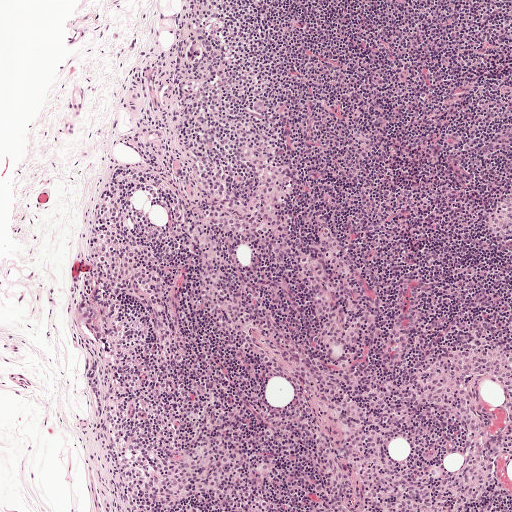
Lymph node section stained with H&E, from a whole-slide image of a breast-cancer sentinel node. Magnification about 5×, about 1 mm across the frame.
Question: Describe where the metastatic carcinoma lies in this crop.
Answer: Outlines of two tumour regions, largest first (closed clockwise paths, crop pixels): region 1: (86, 296), (93, 298), (100, 306), (99, 322), (103, 336), (98, 339), (80, 326), (73, 313), (74, 305), (79, 299); region 2: (195, 39), (200, 43), (202, 52), (201, 60), (196, 63), (191, 63), (188, 60), (188, 46).
Under 5% of the image area is annotated as tumour.

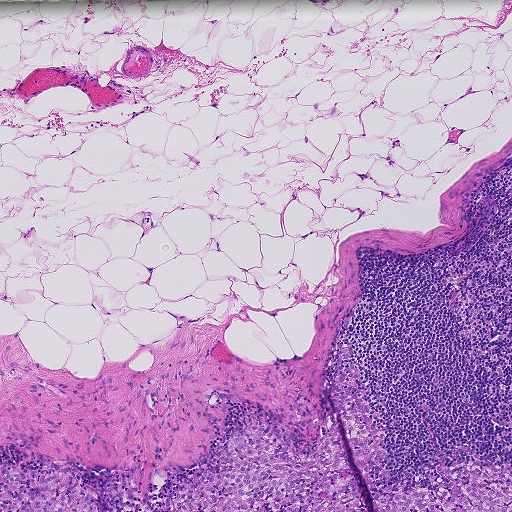
Lymph node section stained with H&E, from a whole-slide image of a breast-cancer sentinel node. Magnification about 5×, about 0.93 mm across the frame.
Question: Describe where the metastatic carcinoma lies in this crop.
Answer: Boundaries of two metastatic tumour regions, simplified and listed clockwise, largest first: region 1: (345, 341), (353, 356), (344, 360), (360, 370), (358, 386), (385, 435), (388, 457), (372, 469), (372, 496), (435, 489), (440, 464), (506, 468), (511, 511), (166, 511), (185, 480), (229, 466), (213, 449), (246, 429), (274, 426), (292, 457), (309, 456), (332, 420), (337, 348); region 2: (0, 464), (38, 471), (66, 466), (77, 468), (83, 475), (83, 488), (101, 503), (99, 511), (0, 511).
About 10% of the image area is annotated as tumour.

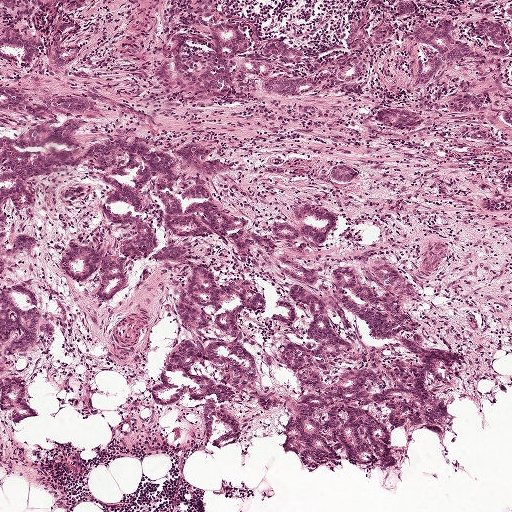
H&E-stained section of a sentinel lymph node (breast cancer), from a whole-slide image, viewed at about 5×: the field is about 1 mm across.
Question: Describe where the metastatic carcinoma lies in this crop.
Answer: Outlines of the eight largest metastatic tumour regions, each a closed clockwise path in crop pixels (x, y), largest first: region 1: (373, 259), (418, 287), (407, 313), (431, 347), (468, 358), (447, 373), (453, 392), (433, 388), (450, 426), (403, 431), (388, 405), (358, 406), (387, 426), (395, 468), (344, 461), (313, 472), (281, 450), (299, 394), (282, 353), (308, 340), (271, 316), (298, 285), (278, 272), (288, 263), (322, 274), (320, 291), (305, 288), (355, 346), (327, 384), (374, 371), (397, 392), (392, 363), (420, 366), (402, 342), (374, 341), (334, 292), (332, 273), (348, 268), (384, 299); region 2: (104, 134), (176, 147), (209, 141), (232, 167), (223, 176), (202, 182), (204, 187), (252, 232), (291, 200), (330, 203), (338, 210), (338, 222), (321, 249), (297, 241), (280, 244), (277, 253), (251, 248), (248, 266), (223, 253), (208, 236), (166, 235), (150, 217), (155, 249), (148, 259), (134, 262), (128, 292), (109, 302), (90, 299), (64, 278), (59, 253), (72, 240), (114, 256), (132, 236), (104, 216), (108, 188), (83, 166), (86, 148); region 3: (216, 0), (223, 15), (263, 40), (296, 47), (315, 58), (346, 46), (358, 0), (414, 0), (420, 13), (398, 23), (393, 40), (369, 57), (365, 75), (349, 92), (294, 106), (244, 86), (237, 89), (225, 110), (200, 115), (176, 107), (157, 86), (166, 1); region 4: (168, 243), (195, 250), (225, 280), (260, 285), (271, 308), (261, 318), (247, 314), (239, 338), (277, 410), (258, 410), (238, 392), (223, 405), (244, 434), (217, 451), (201, 443), (202, 404), (181, 396), (163, 410), (145, 395), (169, 350), (189, 338), (177, 323), (185, 273), (153, 258); region 5: (0, 82), (22, 86), (28, 95), (38, 99), (83, 97), (92, 111), (92, 127), (76, 138), (77, 155), (72, 167), (28, 186), (26, 204), (19, 213), (0, 208), (0, 134), (16, 129), (36, 129), (36, 125), (1, 115); region 6: (0, 0), (81, 0), (70, 12), (78, 24), (77, 28), (56, 40), (65, 44), (78, 42), (79, 47), (72, 62), (64, 66), (44, 63), (47, 32), (55, 10), (45, 5), (31, 8), (28, 13), (30, 26), (38, 43), (30, 63), (21, 68), (0, 60), (0, 33), (8, 18); region 7: (5, 288), (20, 289), (38, 296), (44, 307), (45, 317), (44, 332), (36, 350), (17, 362), (8, 362), (0, 357), (0, 290); region 8: (438, 19), (451, 22), (451, 37), (481, 54), (484, 58), (484, 62), (482, 65), (472, 62), (456, 65), (446, 64), (433, 82), (422, 89), (415, 89), (411, 87), (416, 70), (412, 32), (414, 28).
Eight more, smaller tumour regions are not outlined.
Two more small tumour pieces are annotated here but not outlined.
Tumour covers about 35% of the frame.

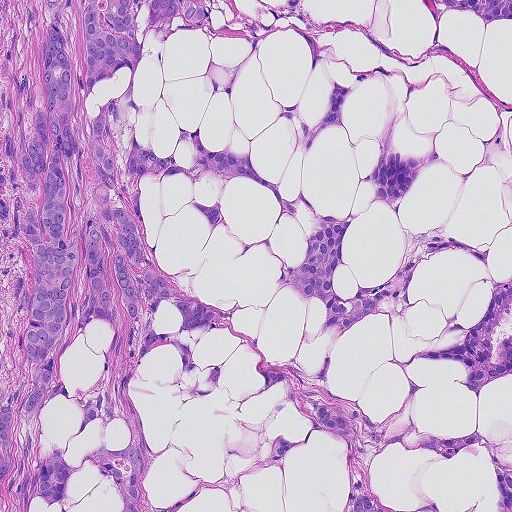
H&E-stained section of a sentinel lymph node (breast cancer), from a whole-slide image, viewed at about 10×: the field is about 0.46 mm across.
Question: Describe where the metastatic carcinoma lies in this crop.
Answer: One metastatic tumour region; its boundary, reduced to 9 corners and listed clockwise: (419, 0), (511, 0), (511, 21), (484, 24), (473, 13), (460, 11), (446, 13), (437, 20), (424, 12).
One more annotated tumour region covers about 50% of the frame and lies across most of its width and height.
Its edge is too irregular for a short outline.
The annotated tumour makes up about 50% of the crop.